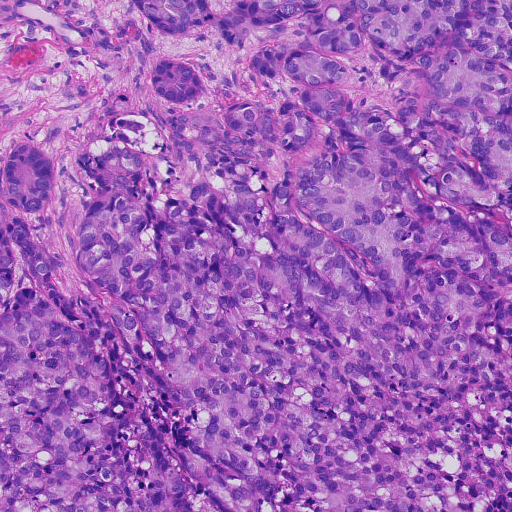
H&E-stained section of a sentinel lymph node (breast cancer), from a whole-slide image, viewed at about 10×: the field is about 0.46 mm across.
The outlined metastatic tumour's edge, as a closed clockwise path of 23 points: (511, 0), (511, 511), (0, 511), (4, 159), (18, 140), (40, 147), (54, 190), (24, 221), (70, 295), (117, 302), (73, 239), (91, 130), (177, 104), (146, 80), (182, 54), (200, 70), (185, 112), (282, 103), (279, 80), (255, 77), (263, 32), (220, 46), (129, 6).
About 90% of this field is tumour.